Lymph node section stained with H&E, from a whole-slide image of a breast-cancer sentinel node. Magnification about 10×, about 0.5 mm across the frame.
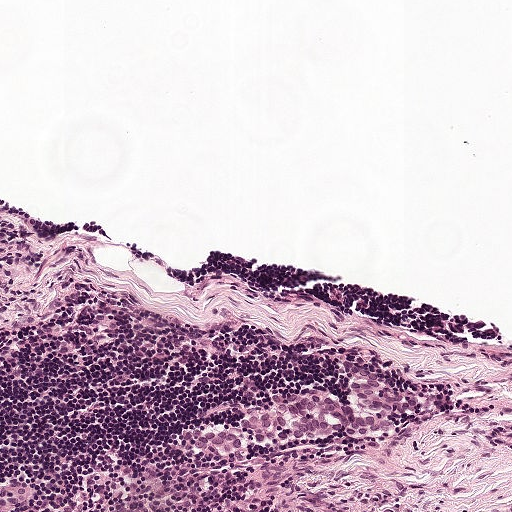
This field holds annotated metastatic tumour.
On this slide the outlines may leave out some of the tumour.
Tumour region outline (a closed clockwise path, crop pixels): (377, 380), (422, 406), (399, 412), (399, 426), (387, 433), (336, 429), (288, 444), (251, 444), (235, 455), (216, 448), (192, 449), (184, 436), (183, 431), (194, 425), (234, 422), (276, 392), (325, 389), (347, 400), (351, 398), (349, 382).
About 5% of the image area is annotated as tumour.